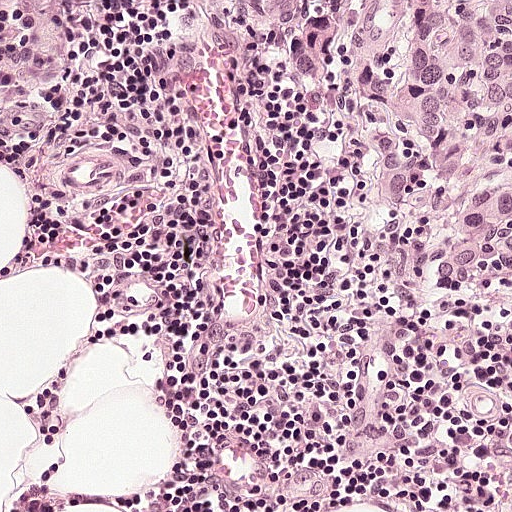
This is a crop of a whole-slide image: an H&E-stained breast-cancer sentinel lymph node section at roughly 20× magnification (the crop spans about 0.25 mm).
Question: Describe where the metastatic carcinoma lies in this crop.
Answer: Tumour region outline (a closed clockwise path, crop pixels): (511, 0), (511, 321), (462, 321), (425, 301), (402, 246), (333, 154), (334, 128), (246, 28), (197, 2).
Tumour covers about 20% of the frame.